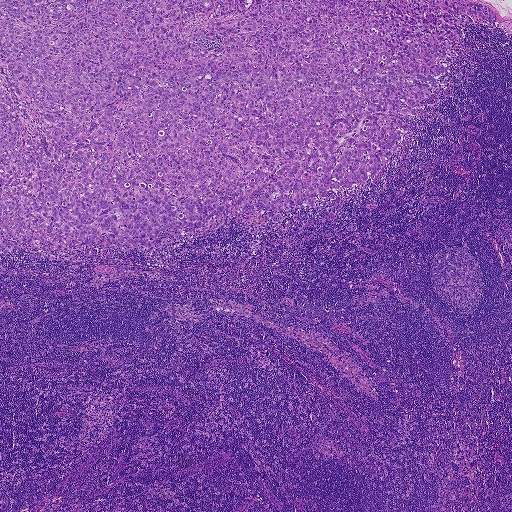
A 1.9-mm field of an H&E-stained sentinel lymph node from a breast-cancer patient (whole-slide image), shown at about 2.5×.
One metastatic tumour region; its boundary, reduced to 17 corners and listed clockwise: (0, 0), (488, 7), (492, 24), (458, 19), (464, 33), (445, 41), (452, 49), (437, 89), (408, 114), (396, 152), (365, 184), (327, 189), (313, 205), (212, 217), (147, 252), (25, 242), (0, 251).
The annotated tumour makes up about 35% of the crop.